Question: 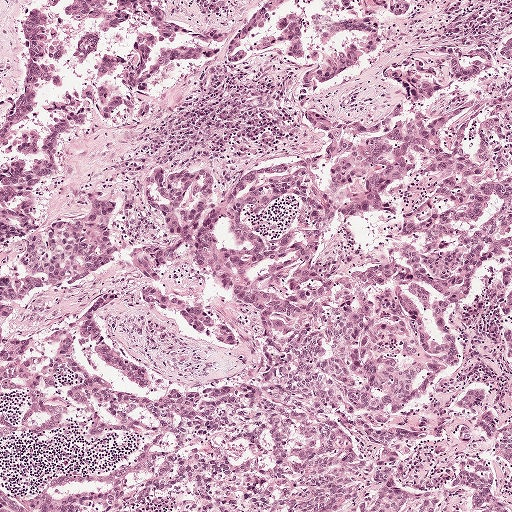
Which magnification is this H&E lymph node field most likely shown at?

Choices:
 (A) about 5×
 (B) about 40×
 (C) about 10×
 (D) about 20×
 (E) about 2.5×

Answer: (A) about 5×
This is a crop of a whole-slide image: an H&E-stained breast-cancer sentinel lymph node section at roughly 5× magnification (the crop spans about 1 mm).